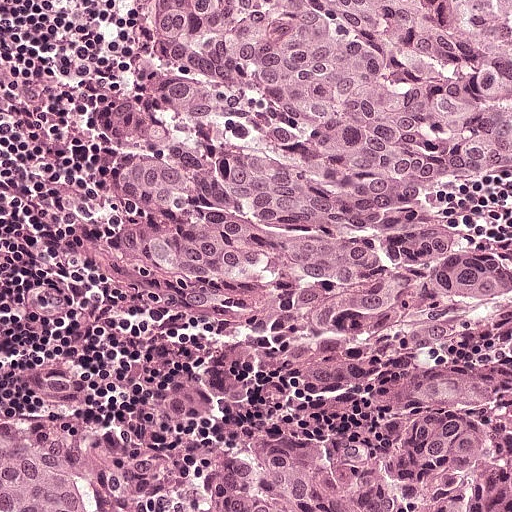
H&E-stained section of a sentinel lymph node (breast cancer), from a whole-slide image, viewed at about 20×: the field is about 0.25 mm across.
This field holds annotated metastatic tumour.
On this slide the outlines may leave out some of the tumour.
Tumour region outline (a closed clockwise path, crop pixels): (511, 0), (511, 301), (455, 330), (312, 333), (174, 302), (110, 269), (110, 210), (90, 184), (90, 162), (109, 141), (90, 122), (90, 102), (142, 76), (133, 30), (146, 2).
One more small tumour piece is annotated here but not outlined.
About 50% of the image area is annotated as tumour.